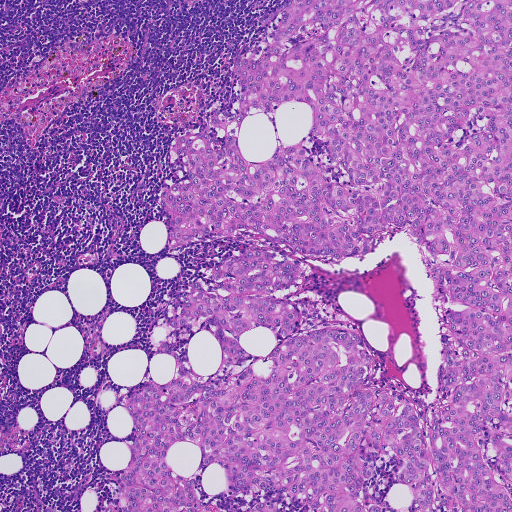
This is a crop of a whole-slide image: an H&E-stained breast-cancer sentinel lymph node section at roughly 5× magnification (the crop spans about 0.93 mm).
One metastatic tumour region; its boundary, reduced to 20 corners and listed clockwise: (511, 0), (511, 511), (102, 511), (130, 459), (123, 402), (174, 378), (174, 355), (160, 346), (183, 294), (214, 264), (267, 246), (250, 233), (169, 254), (160, 197), (186, 173), (179, 140), (240, 106), (238, 58), (263, 46), (291, 1).
Tumour covers about 65% of the frame.